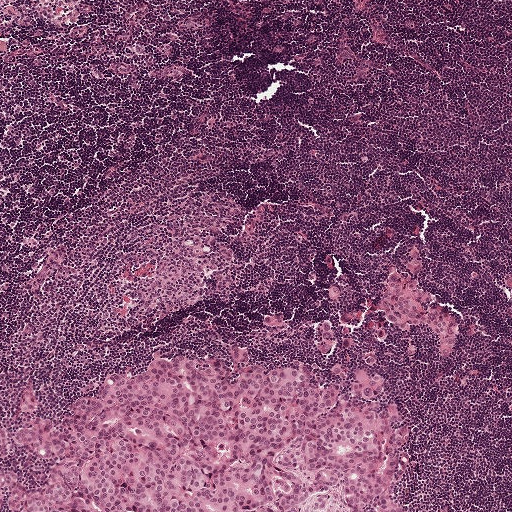
This is a crop of a whole-slide image: an H&E-stained breast-cancer sentinel lymph node section at roughly 5× magnification (the crop spans about 1 mm).
This field holds annotated metastatic tumour.
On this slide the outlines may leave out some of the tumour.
Boundaries of four metastatic tumour regions, simplified and listed clockwise, largest first: region 1: (232, 348), (299, 361), (317, 387), (336, 363), (385, 376), (376, 406), (396, 404), (409, 439), (405, 511), (0, 507), (0, 472), (41, 493), (51, 463), (0, 460), (0, 427), (59, 432), (107, 375), (157, 357), (222, 360), (237, 384), (244, 373); region 2: (417, 248), (423, 254), (424, 267), (420, 279), (423, 287), (435, 296), (445, 312), (454, 314), (459, 322), (458, 339), (452, 354), (444, 357), (437, 354), (441, 337), (434, 328), (403, 333), (378, 314), (377, 307), (390, 267), (397, 267), (403, 273), (409, 272), (408, 259), (414, 249); region 3: (326, 321), (331, 324), (334, 330), (334, 345), (326, 354), (322, 354), (318, 345), (318, 332), (321, 322); region 4: (266, 315), (276, 317), (281, 322), (284, 321), (284, 327), (273, 328), (267, 326), (262, 321), (262, 319).
The annotated tumour makes up about 20% of the crop.